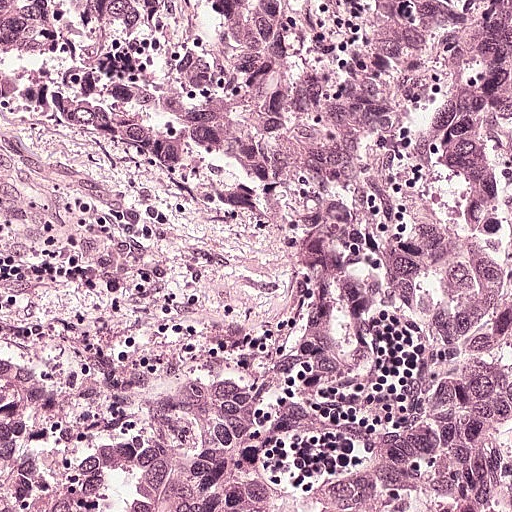
H&E-stained section of a sentinel lymph node (breast cancer), from a whole-slide image, viewed at about 20×: the field is about 0.25 mm across.
Metastatic tumour is annotated in this field.
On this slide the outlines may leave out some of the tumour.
Tumour region outline (a closed clockwise path, crop pixels): (508, 2), (511, 511), (0, 511), (0, 355), (106, 359), (158, 374), (237, 359), (256, 344), (290, 272), (286, 204), (263, 148), (282, 77), (406, 24).
About 60% of the image area is annotated as tumour.